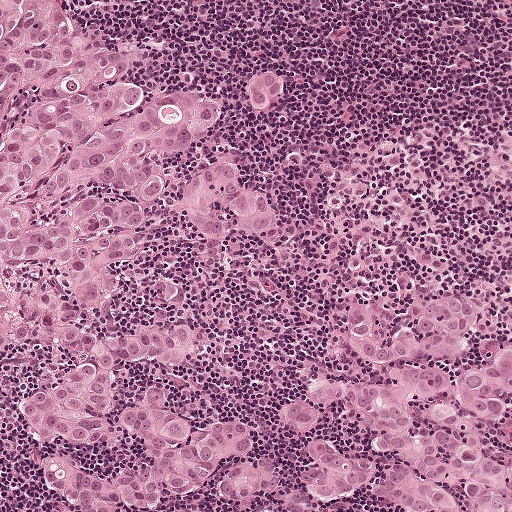
H&E-stained section of a sentinel lymph node (breast cancer), from a whole-slide image, viewed at about 10×: the field is about 0.5 mm across.
This field holds annotated metastatic tumour.
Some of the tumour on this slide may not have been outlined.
Outlines of four tumour regions, largest first (closed clockwise paths, crop pixels): region 1: (0, 0), (60, 0), (88, 33), (114, 38), (153, 101), (218, 94), (228, 112), (196, 165), (240, 159), (282, 237), (225, 253), (156, 208), (150, 255), (193, 296), (187, 320), (208, 352), (187, 371), (129, 372), (123, 401), (146, 402), (162, 380), (196, 417), (246, 416), (261, 435), (253, 454), (219, 462), (162, 510), (80, 511), (47, 484), (47, 463), (132, 478), (150, 470), (145, 443), (72, 442), (29, 423), (29, 393), (73, 365), (50, 342), (2, 361), (1, 402); region 2: (484, 296), (493, 306), (490, 320), (443, 362), (454, 378), (494, 373), (511, 344), (511, 403), (488, 440), (493, 453), (511, 460), (511, 511), (410, 511), (356, 490), (317, 511), (289, 511), (319, 440), (386, 466), (402, 462), (374, 443), (355, 407), (336, 406), (320, 428), (308, 430), (288, 419), (285, 407), (310, 396), (312, 380), (320, 378), (389, 382), (373, 356), (352, 340), (352, 306), (374, 306), (377, 333), (389, 341), (423, 323), (435, 302); region 3: (274, 456), (279, 468), (279, 491), (251, 496), (246, 499), (236, 498), (224, 489), (227, 470), (246, 460), (256, 464); region 4: (277, 70), (281, 72), (283, 76), (283, 100), (266, 110), (254, 110), (248, 107), (249, 87), (253, 71).
About 45% of the image area is annotated as tumour.